Question: 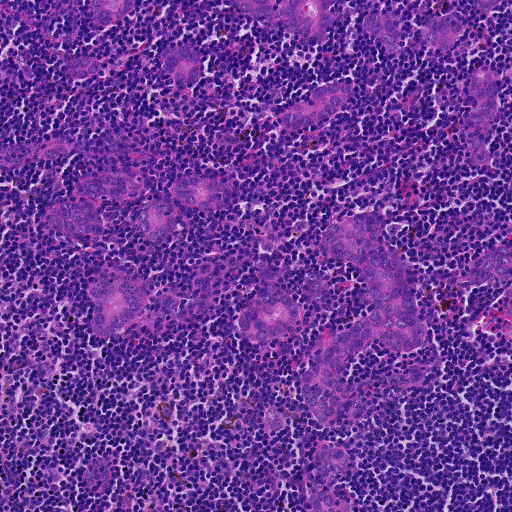
Lymph node section stained with H&E, from a whole-slide image of a breast-cancer sentinel node. Magnification about 10×, about 0.46 mm across the frame.
About how much of this crop is taken up by metastatic carcinoma?

Choices:
 (A) about 25% to 45%
 (B) about 5% or less
 (C) about 50% or more
 (D) about 10% to 20%
 (E) none: no tumour is outlined

Answer: (D) about 10% to 20%
Outlines of the eight largest metastatic tumour regions, each a closed clockwise path in crop pixels (x, y), largest first: region 1: (358, 213), (401, 228), (387, 243), (415, 290), (426, 332), (423, 342), (404, 349), (383, 346), (373, 339), (350, 359), (345, 400), (334, 417), (326, 424), (314, 420), (303, 397), (303, 376), (334, 335), (371, 314), (371, 293), (363, 272), (355, 264), (324, 253), (319, 243), (330, 226); region 2: (108, 171), (141, 179), (143, 189), (138, 198), (128, 201), (108, 198), (98, 201), (98, 212), (103, 222), (102, 233), (80, 235), (70, 231), (49, 230), (44, 223), (46, 212), (53, 206), (63, 202), (84, 199), (74, 190), (76, 180); region 3: (263, 263), (272, 268), (273, 280), (279, 288), (296, 300), (300, 310), (301, 320), (288, 337), (269, 342), (258, 342), (239, 334), (238, 318), (260, 283), (257, 272); region 4: (110, 267), (139, 279), (145, 287), (146, 298), (144, 308), (131, 325), (107, 337), (97, 337), (91, 328), (92, 308), (87, 298), (100, 270); region 5: (226, 0), (335, 0), (332, 9), (332, 20), (324, 39), (314, 40), (304, 39), (284, 31), (275, 24), (265, 27), (256, 23), (240, 8); region 6: (480, 66), (491, 66), (498, 73), (499, 112), (488, 140), (490, 159), (481, 164), (472, 160), (460, 133), (462, 123), (474, 108), (470, 81), (472, 72); region 7: (322, 440), (332, 442), (351, 454), (351, 464), (347, 474), (337, 478), (330, 487), (339, 494), (349, 498), (355, 511), (311, 511), (306, 485), (315, 465), (312, 455), (313, 445); region 8: (334, 82), (345, 82), (352, 89), (352, 100), (345, 108), (307, 126), (287, 129), (280, 122), (281, 112), (300, 104), (311, 104), (310, 98), (315, 89).
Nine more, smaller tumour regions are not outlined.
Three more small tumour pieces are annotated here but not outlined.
About 15% of the field is tumour.
Question: 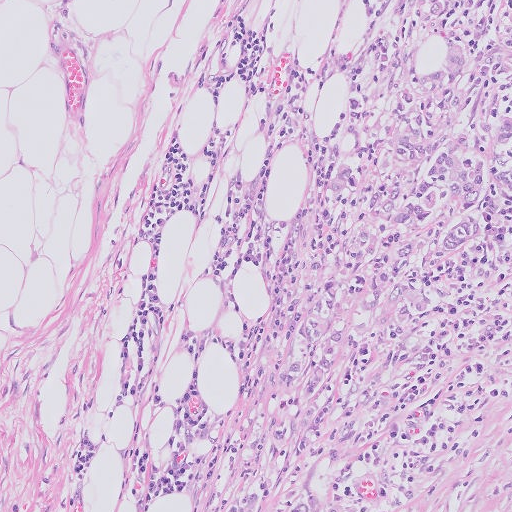
Lymph node section stained with H&E, from a whole-slide image of a breast-cancer sentinel node. Magnification about 10×, about 0.51 mm across the frame.
About how much of this crop is taken up by metastatic carcinoma?

Choices:
 (A) about 50% or more
 (B) about 25% to 45%
 (C) about 10% to 20%
 (D) none: no tumour is outlined
 (E) about 5% or less

Answer: (B) about 25% to 45%
About 45% of the field is tumour.
One metastatic tumour region; its boundary, reduced to 9 corners and listed clockwise: (362, 0), (511, 0), (511, 511), (144, 511), (165, 454), (248, 368), (288, 260), (321, 216), (333, 101).
Question: 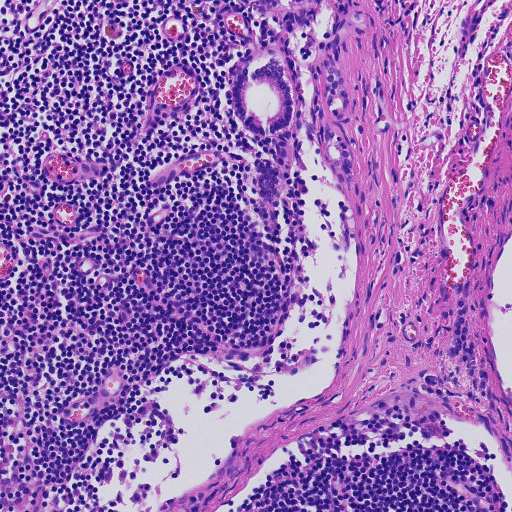
H&E-stained section of a sentinel lymph node (breast cancer), from a whole-slide image, viewed at about 10×: the field is about 0.46 mm across.
About how much of this crop is taken up by metastatic carcinoma?

Choices:
 (A) about 50% or more
 (B) about 5% or less
 (C) about 25% to 45%
 (D) about 10% to 20%
 (E) none: no tumour is outlined

Answer: (B) about 5% or less
About 5% of the field is tumour.
Four metastatic tumour regions, each outlined as a closed clockwise path in crop pixels (x, y), largest first: region 1: (275, 44), (296, 93), (297, 112), (286, 170), (285, 188), (278, 206), (267, 209), (260, 199), (252, 162), (256, 156), (273, 163), (276, 140), (250, 134), (237, 120), (231, 102), (230, 83), (235, 65), (246, 52); region 2: (233, 0), (328, 0), (327, 4), (335, 15), (335, 33), (332, 50), (316, 50), (316, 58), (308, 63), (295, 60), (286, 49), (289, 36), (264, 13); region 3: (325, 123), (345, 136), (353, 155), (353, 174), (346, 190), (321, 161); region 4: (327, 58), (341, 69), (346, 88), (348, 107), (343, 124), (330, 112), (321, 96), (322, 76).
Question: 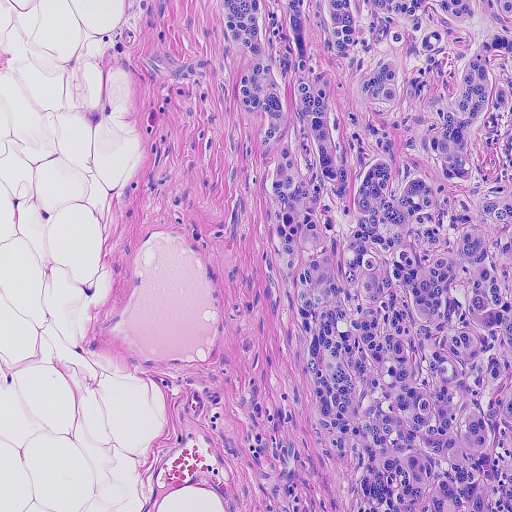
H&E-stained section of a sentinel lymph node (breast cancer), from a whole-slide image, viewed at about 10×: the field is about 0.46 mm across.
About how much of this crop is taken up by metastatic carcinoma?

Choices:
 (A) about 50% or more
 (B) about 5% or less
 (C) none: no tumour is outlined
 (D) about 25% to 45%
 (E) about 10% to 20%

Answer: (D) about 25% to 45%
About 45% of the field is tumour.
Tumour region outline (a closed clockwise path, crop pixels): (218, 0), (511, 0), (511, 511), (385, 511), (363, 443), (313, 406), (308, 344), (262, 183), (276, 148), (259, 144), (269, 122), (238, 97), (247, 61).